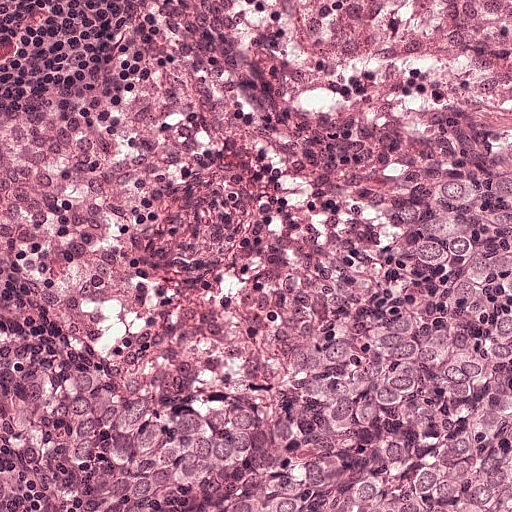
A 0.25-mm field of an H&E-stained sentinel lymph node from a breast-cancer patient (whole-slide image), shown at about 20×.
Question: Does this lymph node field contain metastatic tumour?
Answer: Yes.
Tumour region outline (a closed clockwise path, crop pixels): (505, 142), (511, 511), (65, 511), (71, 479), (55, 432), (68, 376), (88, 365), (202, 376), (378, 301), (391, 282), (386, 228), (404, 177), (462, 144).
The annotated tumour makes up about 35% of the crop.

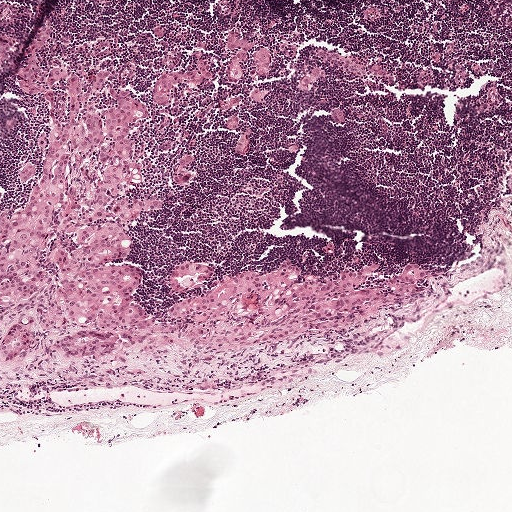
Lymph node section stained with H&E, from a whole-slide image of a breast-cancer sentinel node. Magnification about 5×, about 1 mm across the frame.
Question: Does this lymph node field contain metastatic tumour?
Answer: Yes.
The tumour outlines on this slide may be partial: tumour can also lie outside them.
Boundaries of seven metastatic tumour regions, simplified and listed clockwise, largest first: region 1: (46, 16), (70, 70), (113, 68), (97, 104), (115, 82), (148, 102), (136, 142), (144, 178), (132, 196), (166, 204), (124, 226), (133, 238), (125, 258), (143, 274), (138, 300), (152, 313), (185, 295), (168, 272), (182, 256), (221, 275), (284, 256), (306, 275), (366, 262), (395, 273), (415, 259), (427, 284), (359, 319), (268, 342), (159, 329), (97, 358), (0, 357), (0, 202), (24, 204), (19, 170), (50, 132), (48, 96), (22, 76); region 2: (200, 44), (212, 62), (213, 76), (200, 81), (177, 79), (172, 85), (171, 96), (167, 102), (161, 102), (155, 99), (152, 91), (155, 79), (167, 68), (187, 68), (197, 62), (196, 46); region 3: (229, 33), (244, 38), (255, 48), (244, 65), (244, 75), (235, 82), (228, 78), (225, 73), (228, 60), (238, 53), (232, 54), (227, 52), (226, 40); region 4: (188, 151), (192, 152), (192, 158), (188, 166), (192, 171), (192, 174), (190, 180), (185, 183), (173, 180), (172, 176), (178, 159); region 5: (261, 48), (268, 50), (272, 55), (271, 66), (268, 74), (263, 77), (259, 77), (255, 73), (251, 62), (252, 55); region 6: (250, 128), (252, 129), (250, 139), (247, 144), (245, 146), (242, 153), (238, 154), (235, 152), (234, 149), (240, 136), (241, 133), (245, 129); region 7: (231, 114), (239, 115), (239, 123), (238, 128), (230, 130), (224, 127), (224, 124).
About 20% of the image area is annotated as tumour.

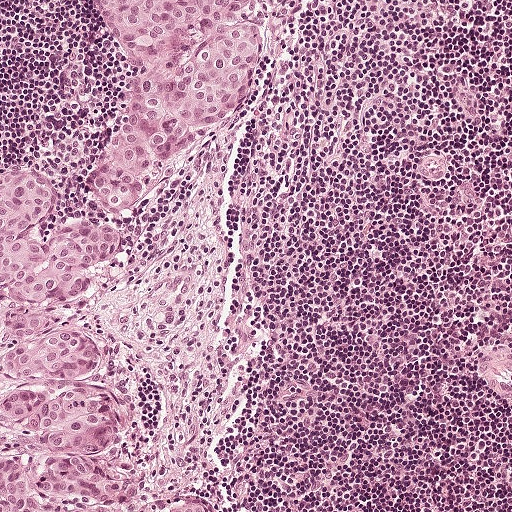
H&E-stained section of a sentinel lymph node (breast cancer), from a whole-slide image, viewed at about 10×: the field is about 0.5 mm across.
Question: Does this lymph node field contain metastatic tumour?
Answer: Yes.
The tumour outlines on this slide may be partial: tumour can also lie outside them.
Boundaries of two metastatic tumour regions, simplified and listed clockwise, largest first: region 1: (82, 0), (271, 0), (269, 73), (186, 164), (121, 212), (94, 284), (108, 352), (136, 396), (112, 455), (150, 478), (164, 508), (0, 511), (0, 182), (30, 170), (51, 199), (78, 203), (107, 132), (105, 38); region 2: (189, 499), (202, 499), (204, 500), (206, 500), (216, 508), (219, 508), (219, 510), (221, 510), (221, 511), (164, 511), (164, 510), (168, 510), (168, 509), (169, 509), (169, 508), (174, 508), (174, 506), (176, 506), (179, 503), (186, 502).
The annotated tumour makes up about 25% of the crop.

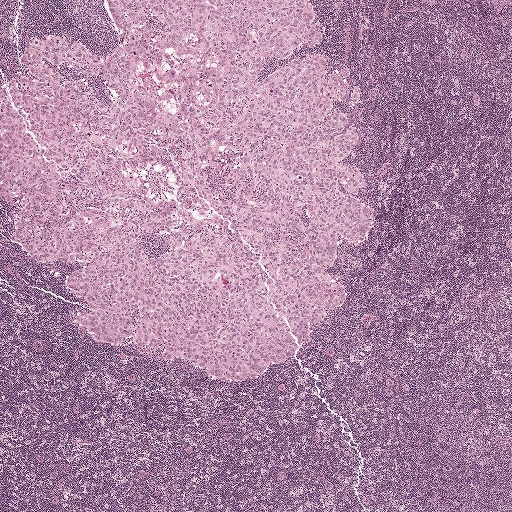
H&E-stained section of a sentinel lymph node (breast cancer), from a whole-slide image, viewed at about 2.5×: the field is about 2.0 mm across.
Question: Does this lymph node field contain metastatic tumour?
Answer: Yes.
One metastatic tumour region; its boundary, reduced to 20 corners and listed clockwise: (106, 0), (311, 0), (321, 40), (259, 81), (322, 53), (358, 93), (331, 110), (372, 226), (326, 268), (345, 299), (255, 381), (98, 344), (64, 282), (78, 266), (16, 248), (22, 197), (0, 202), (0, 89), (36, 37), (114, 52).
About 40% of this field is tumour.